Image:
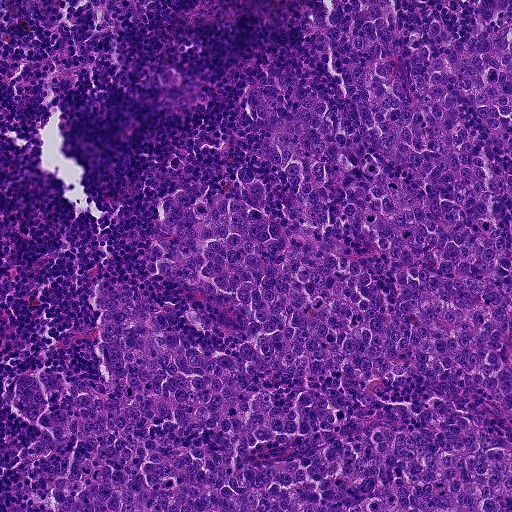
This is a crop of a whole-slide image: an H&E-stained breast-cancer sentinel lymph node section at roughly 10× magnification (the crop spans about 0.46 mm).
Question:
Which parts of this field are metastatic tumour?
Answer:
The outlined metastatic tumour's edge, as a closed clockwise path of 36 points: (340, 0), (395, 0), (410, 48), (438, 6), (470, 39), (476, 10), (450, 0), (511, 0), (511, 133), (456, 88), (472, 139), (511, 160), (511, 511), (6, 511), (92, 441), (16, 460), (41, 428), (12, 388), (33, 367), (114, 386), (106, 289), (137, 286), (200, 346), (256, 341), (233, 300), (144, 258), (180, 183), (273, 214), (304, 209), (260, 159), (246, 98), (293, 59), (352, 141), (362, 128), (344, 81), (313, 42).
The annotated tumour makes up about 65% of the crop.